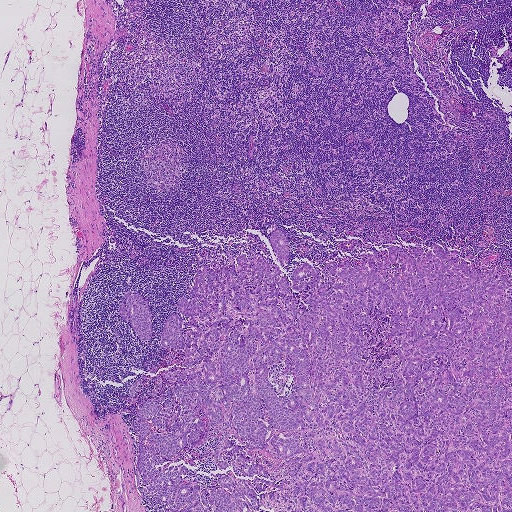
A 1.9-mm field of an H&E-stained sentinel lymph node from a breast-cancer patient (whole-slide image), shown at about 2.5×.
Question: Is there metastatic carcinoma in this field?
Answer: Yes.
Outlines of two tumour regions, largest first (closed clockwise paths, crop pixels): region 1: (279, 229), (289, 282), (306, 262), (390, 244), (464, 246), (463, 258), (511, 267), (511, 511), (142, 506), (126, 397), (143, 374), (139, 398), (182, 367), (181, 352), (166, 363), (164, 320), (229, 250), (274, 264); region 2: (130, 290), (144, 297), (149, 308), (152, 328), (152, 336), (147, 342), (140, 340), (130, 322), (122, 319), (118, 312), (119, 300), (123, 299), (126, 292).
The annotated tumour makes up about 35% of the crop.